Question: 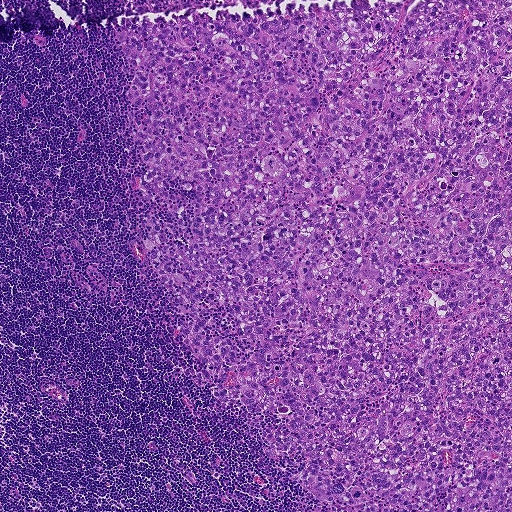
Lymph node section stained with H&E, from a whole-slide image of a breast-cancer sentinel node. Magnification about 5×, about 0.93 mm across the frame.
Roughly what share of this field is metastatic tumour?

Choices:
 (A) about 5% or less
 (B) about 25% to 45%
 (C) about 50% or more
 (D) about 10% to 20%
 (E) none: no tumour is outlined

Answer: (C) about 50% or more
About 65% of the field is tumour.
Metastatic tumour outline, simplified to 16 points and listed clockwise in crop pixels (x, y): (511, 0), (511, 511), (346, 511), (299, 452), (263, 448), (295, 413), (199, 383), (144, 245), (149, 210), (178, 217), (138, 182), (141, 107), (124, 97), (133, 72), (114, 40), (119, 7).